Image:
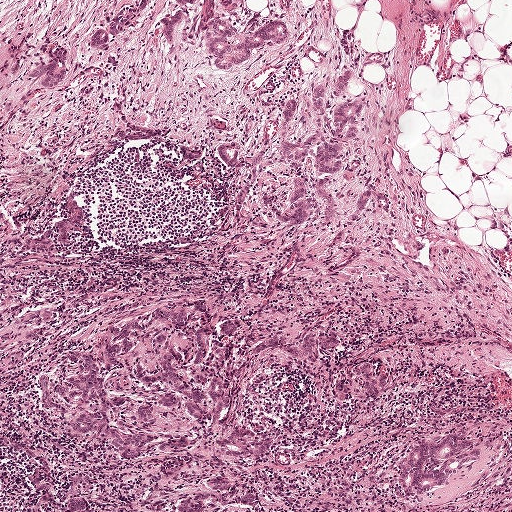
H&E-stained section of a sentinel lymph node (breast cancer), from a whole-slide image, viewed at about 5×: the field is about 1 mm across.
Question:
Is there metastatic carcinoma in this field?
Answer:
Yes.
Outlines of the eight largest metastatic tumour regions, each a closed clockwise path in crop pixels (x, y), largest first: region 1: (164, 312), (190, 316), (189, 334), (165, 326), (139, 337), (136, 361), (124, 362), (122, 375), (110, 373), (110, 394), (131, 405), (125, 414), (107, 419), (122, 432), (160, 442), (138, 472), (114, 461), (107, 448), (74, 436), (59, 398), (73, 372), (70, 356), (104, 342), (130, 320); region 2: (235, 321), (244, 321), (244, 332), (228, 379), (234, 402), (222, 428), (202, 428), (180, 417), (176, 412), (164, 409), (166, 401), (180, 394), (151, 391), (139, 384), (140, 371), (147, 371), (153, 378), (162, 375), (162, 338), (168, 335), (179, 351), (188, 356), (184, 368), (178, 366), (178, 369), (188, 389), (196, 392), (200, 390), (200, 382), (194, 378), (194, 364), (201, 352), (201, 336), (210, 330), (223, 332); region 3: (351, 71), (344, 97), (356, 99), (363, 106), (357, 136), (347, 144), (347, 157), (331, 182), (336, 218), (322, 229), (322, 203), (316, 198), (310, 162), (308, 160), (301, 168), (292, 168), (279, 152), (281, 115), (286, 103), (294, 100), (296, 106), (286, 136), (295, 145), (305, 141), (314, 132), (312, 95), (318, 87), (325, 98), (322, 132), (327, 133), (334, 112), (328, 93), (332, 74); region 4: (460, 437), (474, 441), (482, 451), (482, 462), (430, 502), (419, 505), (409, 505), (400, 479), (406, 463), (424, 448); region 5: (214, 16), (243, 30), (254, 28), (276, 18), (282, 21), (288, 33), (286, 44), (270, 46), (262, 42), (258, 50), (251, 51), (249, 60), (237, 65), (231, 65), (224, 71), (211, 66), (210, 57), (206, 49), (202, 48), (201, 28); region 6: (40, 472), (42, 472), (52, 496), (58, 500), (62, 501), (66, 499), (67, 496), (66, 482), (77, 473), (83, 479), (87, 486), (84, 499), (90, 502), (91, 508), (90, 511), (25, 511), (30, 494), (30, 476); region 7: (336, 336), (341, 337), (346, 350), (340, 354), (324, 357), (316, 364), (302, 366), (296, 365), (286, 357), (267, 361), (257, 358), (257, 351), (283, 339), (298, 347), (313, 338), (327, 339); region 8: (241, 432), (250, 433), (276, 444), (276, 454), (274, 464), (260, 465), (232, 461), (219, 456), (217, 454), (218, 443).
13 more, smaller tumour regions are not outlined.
The annotated tumour makes up about 15% of the crop.